Question: 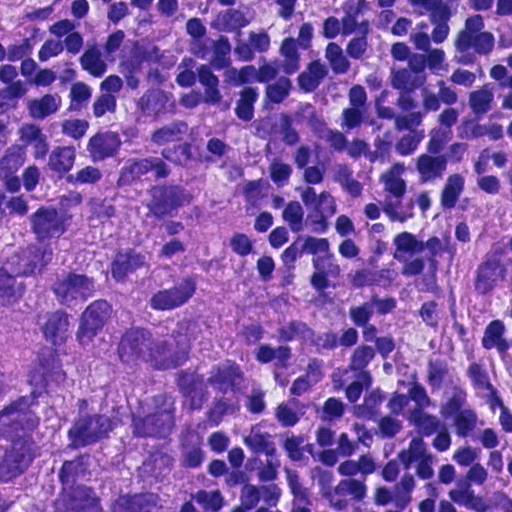
At roughly what magnification is this field shown?

Choices:
 (A) about 20×
 (B) about 10×
 (C) about 5×
 (D) about 2.5×
 (E) about 40×

Answer: (E) about 40×
Lymph node section stained with H&E, from a whole-slide image of a breast-cancer sentinel node. Magnification about 40×, about 0.12 mm across the frame.
Outlines of two tumour regions, largest first (closed clockwise paths, crop pixels): region 1: (163, 131), (218, 162), (297, 333), (214, 428), (187, 511), (0, 511), (0, 225); region 2: (0, 0), (56, 0), (0, 32).
Tumour covers about 30% of the frame.